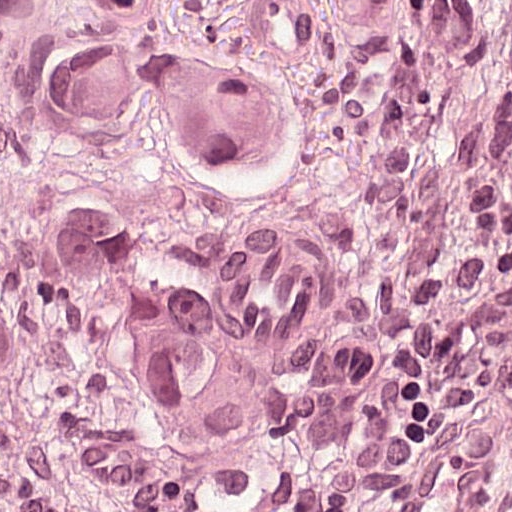
Lymph node section stained with H&E, from a whole-slide image of a breast-cancer sentinel node. Magnification about 40×, about 0.12 mm across the frame.
Question: Where is the metastatic tumour in this field?
Answer: Boundaries of three metastatic tumour regions, simplified and listed clockwise, largest first: region 1: (34, 0), (197, 0), (268, 40), (280, 62), (283, 103), (265, 125), (211, 152), (183, 152), (130, 125), (86, 118), (0, 63), (11, 25); region 2: (72, 152), (131, 187), (154, 228), (209, 269), (244, 336), (238, 383), (246, 462), (219, 468), (195, 460), (150, 413), (121, 348), (111, 299), (35, 215), (46, 160); region 3: (0, 254), (3, 258), (3, 273), (5, 273), (5, 281), (7, 281), (7, 289), (8, 295), (8, 351), (5, 351), (5, 350), (0, 350).
About 25% of the image area is annotated as tumour.